This is a crop of a whole-slide image: an H&E-stained breast-cancer sentinel lymph node section at roughly 2.5× magnification (the crop spans about 1.9 mm).
Question: 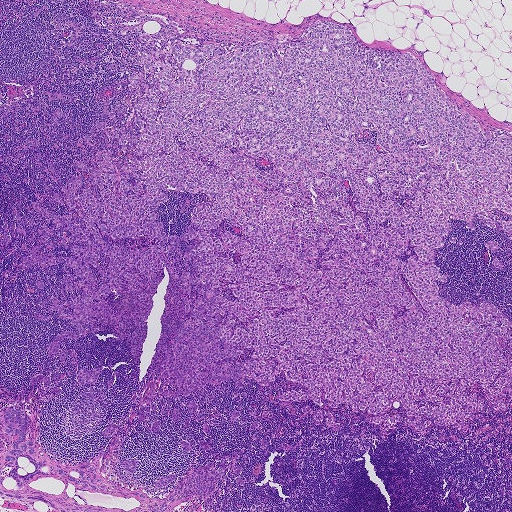
Roughly what share of this field is metastatic tumour?

Choices:
 (A) about 10% to 20%
 (B) about 5% or less
 (C) about 50% or more
 (D) none: no tumour is outlined
 (E) about 25% to 45%

Answer: (C) about 50% or more
Outlines of eight tumour regions, largest first (closed clockwise paths, crop pixels): region 1: (323, 20), (412, 54), (511, 131), (511, 232), (474, 216), (438, 293), (511, 322), (511, 397), (468, 385), (481, 418), (421, 436), (399, 402), (383, 436), (279, 401), (310, 389), (281, 370), (165, 397), (164, 265), (139, 365), (104, 330), (64, 364), (49, 343), (77, 327), (50, 299), (74, 310), (85, 240), (55, 227), (55, 265), (18, 264), (53, 224), (32, 201), (98, 196), (73, 162), (145, 156), (106, 131), (141, 132), (142, 24), (227, 50); region 2: (21, 405), (32, 423), (26, 436), (35, 446), (27, 454), (46, 463), (45, 472), (58, 464), (77, 478), (71, 468), (94, 458), (104, 482), (96, 485), (137, 491), (151, 505), (162, 503), (199, 467), (211, 464), (220, 475), (212, 503), (184, 500), (167, 511), (136, 511), (146, 508), (138, 495), (81, 491), (58, 473), (37, 474), (19, 489), (6, 477), (2, 485), (0, 472), (5, 477), (11, 468), (4, 459), (17, 438), (3, 432), (1, 417), (8, 407); region 3: (304, 406), (313, 410), (322, 409), (329, 412), (334, 415), (335, 421), (340, 424), (340, 430), (333, 430), (328, 427), (326, 418), (324, 416), (322, 417), (322, 420), (319, 421), (316, 421), (311, 414), (303, 412), (302, 409); region 4: (101, 366), (102, 369), (96, 382), (78, 384), (77, 380), (79, 371); region 5: (125, 459), (136, 460), (137, 463), (137, 466), (133, 473), (126, 473), (122, 468), (119, 465), (119, 462), (121, 460); region 6: (171, 473), (174, 473), (176, 476), (172, 482), (160, 488), (154, 486), (152, 483), (154, 480); region 7: (110, 423), (113, 423), (116, 425), (116, 428), (112, 434), (109, 436), (105, 437), (102, 435), (102, 431); region 8: (0, 490), (6, 492), (21, 494), (25, 497), (23, 498), (16, 498), (0, 495).
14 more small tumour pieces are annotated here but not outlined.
About 55% of the field is tumour.